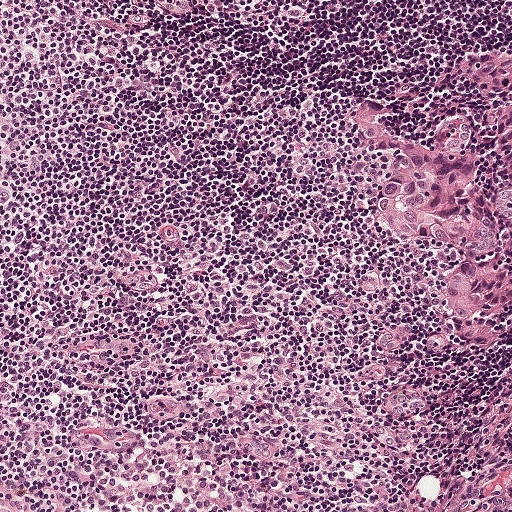
H&E-stained section of a sentinel lymph node (breast cancer), from a whole-slide image, viewed at about 10×: the field is about 0.5 mm across.
Tumour region outline (a closed clockwise path, crop pixels): (510, 47), (511, 324), (497, 347), (479, 354), (454, 342), (428, 290), (443, 253), (366, 220), (372, 160), (365, 146), (338, 134), (338, 120), (346, 102), (364, 101), (378, 125), (414, 141), (446, 64), (484, 48).
Tumour covers about 10% of the frame.